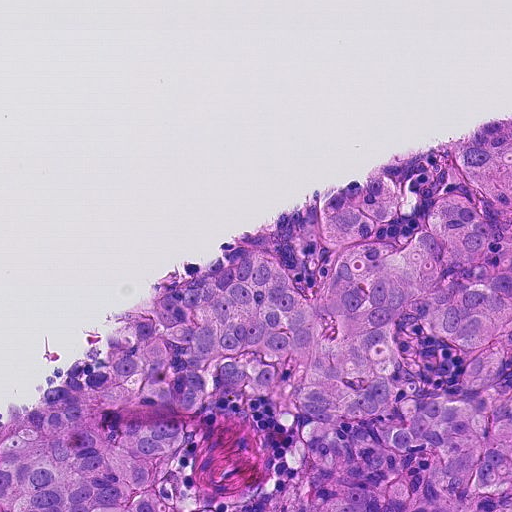
A 0.23-mm field of an H&E-stained sentinel lymph node from a breast-cancer patient (whole-slide image), shown at about 20×.
This field holds annotated metastatic tumour.
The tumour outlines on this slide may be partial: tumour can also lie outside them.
Tumour region outline (a closed clockwise path, crop pixels): (511, 117), (511, 212), (500, 228), (511, 229), (511, 511), (0, 511), (0, 419), (181, 270), (251, 242), (310, 294), (326, 260), (308, 226), (319, 188), (393, 173), (404, 210), (382, 243), (412, 238), (431, 204), (468, 191), (450, 156), (471, 124).
About 50% of the image area is annotated as tumour.